Question: 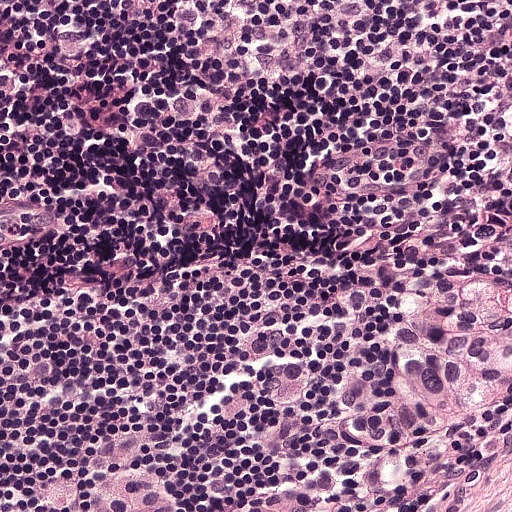
A 0.25-mm field of an H&E-stained sentinel lymph node from a breast-cancer patient (whole-slide image), shown at about 20×.
Roughly what share of this field is metastatic tumour?

Choices:
 (A) none: no tumour is outlined
 (B) about 10% to 20%
 (C) about 25% to 45%
 (D) about 50% or more
 (E) about 5% or less

Answer: (B) about 10% to 20%
About 20% of the field is tumour.
The outlined metastatic tumour's edge, as a closed clockwise path of 15 points: (511, 134), (511, 403), (462, 465), (394, 511), (107, 511), (90, 493), (88, 465), (96, 449), (192, 482), (224, 478), (244, 452), (246, 408), (256, 394), (362, 350), (391, 328).